Image:
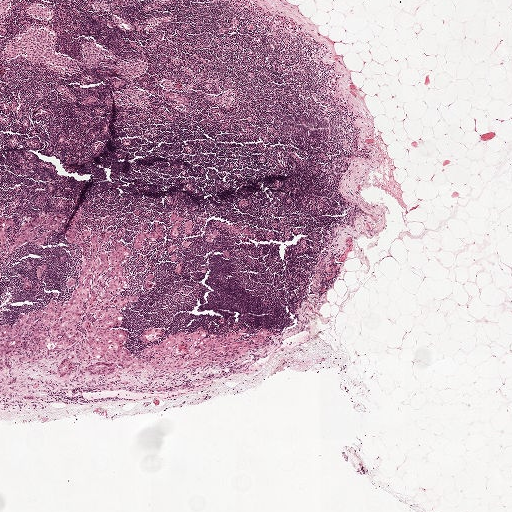
H&E-stained section of a sentinel lymph node (breast cancer), from a whole-slide image, viewed at about 2.5×: the field is about 2.0 mm across.
Question:
Where is the metastatic tumour in this field?
Answer:
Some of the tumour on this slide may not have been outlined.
Outlines of six tumour regions, largest first (closed clockwise paths, crop pixels): region 1: (80, 205), (92, 231), (113, 231), (105, 249), (114, 237), (131, 248), (125, 268), (129, 286), (123, 294), (140, 298), (119, 309), (124, 315), (119, 326), (128, 334), (126, 347), (133, 353), (149, 344), (141, 332), (148, 324), (167, 334), (199, 325), (210, 334), (240, 327), (254, 333), (265, 326), (270, 338), (236, 356), (191, 367), (136, 361), (105, 375), (13, 368), (15, 316), (51, 298), (69, 298), (66, 281), (80, 268), (82, 250), (68, 232); region 2: (0, 214), (5, 214), (15, 219), (16, 232), (22, 229), (26, 232), (27, 237), (25, 245), (6, 263), (0, 289); region 3: (157, 218), (163, 227), (163, 234), (157, 237), (146, 236), (143, 239), (142, 244), (141, 247), (137, 247), (134, 246), (133, 242), (134, 236), (140, 230), (150, 230), (156, 228), (155, 219); region 4: (172, 212), (179, 215), (184, 219), (184, 221), (183, 222), (179, 229), (179, 234), (176, 237), (174, 237), (171, 236), (170, 233), (171, 226), (176, 223), (176, 222), (173, 224), (170, 222), (170, 217); region 5: (151, 272), (153, 272), (153, 273), (153, 276), (151, 279), (152, 281), (153, 282), (153, 284), (152, 286), (150, 288), (144, 286), (143, 285), (146, 276); region 6: (188, 220), (193, 224), (193, 229), (189, 235), (187, 235), (184, 233), (182, 227), (184, 223).
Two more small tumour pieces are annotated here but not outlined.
About 5% of the image area is annotated as tumour.